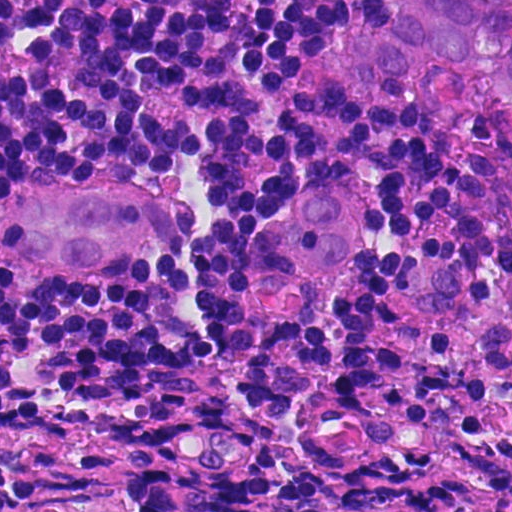
A 0.12-mm field of an H&E-stained sentinel lymph node from a breast-cancer patient (whole-slide image), shown at about 40×.
Question: Describe where the metastatic carcinoma lies in this crop.
Answer: Boundaries of two metastatic tumour regions, simplified and listed clockwise, largest first: region 1: (404, 0), (511, 0), (511, 129), (481, 117), (446, 116), (412, 102), (371, 106), (340, 87), (329, 52), (354, 26), (388, 17); region 2: (134, 186), (166, 206), (183, 237), (102, 273), (65, 273), (31, 261), (4, 235), (7, 200), (42, 190).
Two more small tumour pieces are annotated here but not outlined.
Tumour covers about 15% of the frame.